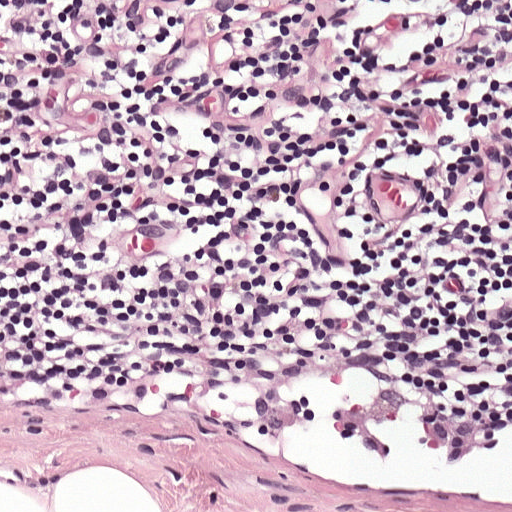
A 0.25-mm field of an H&E-stained sentinel lymph node from a breast-cancer patient (whole-slide image), shown at about 20×.